Image:
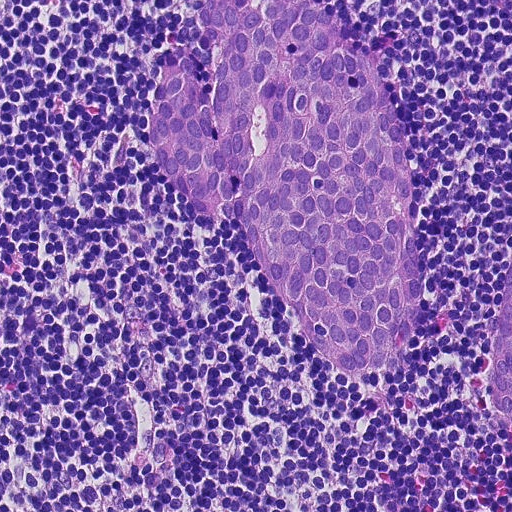
H&E-stained section of a sentinel lymph node (breast cancer), from a whole-slide image, viewed at about 20×: the field is about 0.23 mm across.
Question:
Which parts of this field are metastatic tumour? Answer with the outline of each region, in pixels.
Answer:
Two metastatic tumour regions, each outlined as a closed clockwise path in crop pixels (x, y), largest first: region 1: (200, 0), (312, 0), (352, 25), (396, 110), (424, 303), (408, 366), (382, 384), (350, 384), (324, 366), (239, 226), (180, 199), (147, 144), (158, 50), (188, 40); region 2: (511, 263), (511, 426), (494, 408), (484, 383), (482, 357), (492, 336), (492, 310), (504, 286).
Tumour covers about 30% of the frame.